Question: 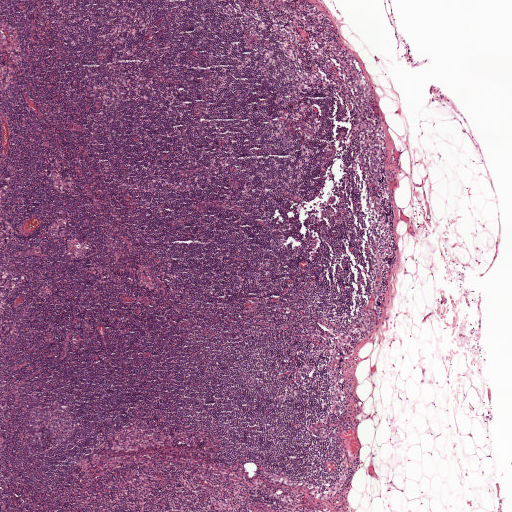
About what magnification does this crop show?

Choices:
 (A) about 20×
 (B) about 40×
 (C) about 5×
 (D) about 2.5×
 (E) about 10×

Answer: (D) about 2.5×
H&E-stained section of a sentinel lymph node (breast cancer), from a whole-slide image, viewed at about 2.5×: the field is about 2.0 mm across.